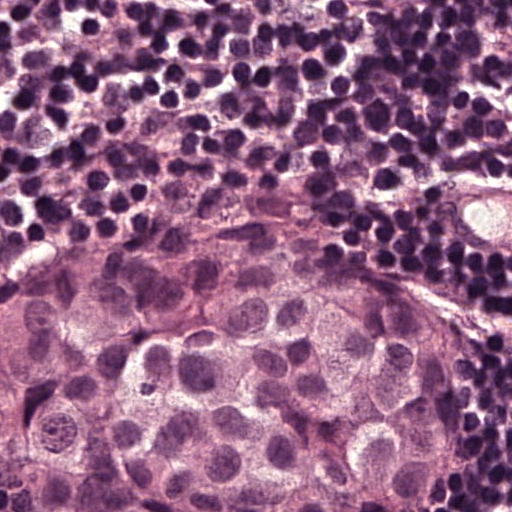
Lymph node section stained with H&E, from a whole-slide image of a breast-cancer sentinel node. Magnification about 40×, about 0.12 mm across the frame.
Metastatic tumour outline, simplified to 12 points and listed clockwise in crop pixels (x, y): (166, 160), (404, 269), (454, 316), (468, 469), (425, 511), (65, 511), (22, 488), (0, 466), (0, 271), (22, 232), (88, 207), (101, 166).
Tumour covers about 50% of the frame.